H&E-stained section of a sentinel lymph node (breast cancer), from a whole-slide image, viewed at about 5×: the field is about 1 mm across.
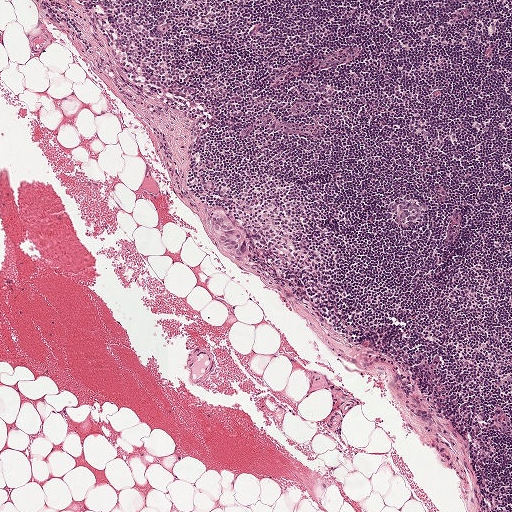
Metastatic tumour is annotated in this field.
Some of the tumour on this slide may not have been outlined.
Metastatic tumour outline, simplified to 11 points and listed clockwise in crop pixels (x, y): (218, 206), (227, 209), (244, 231), (247, 240), (247, 248), (244, 257), (233, 256), (216, 245), (213, 233), (208, 224), (209, 212).
The annotated tumour makes up under 5% of the crop.